Question: 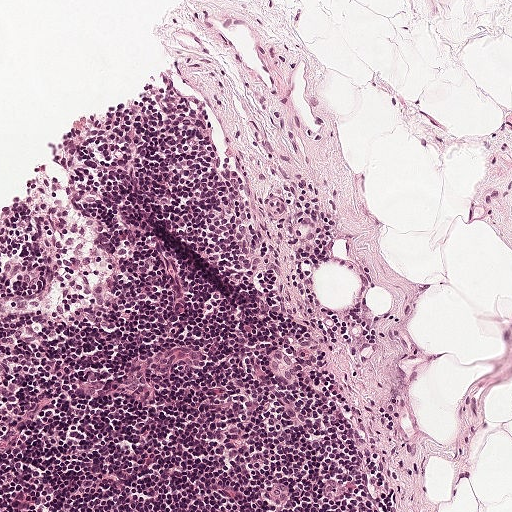
About what magnification does this crop show?

Choices:
 (A) about 10×
 (B) about 2.5×
 (C) about 5×
 (D) about 20×
 (E) about 40×

Answer: (A) about 10×
A 0.5-mm field of an H&E-stained sentinel lymph node from a breast-cancer patient (whole-slide image), shown at about 10×.